Question: 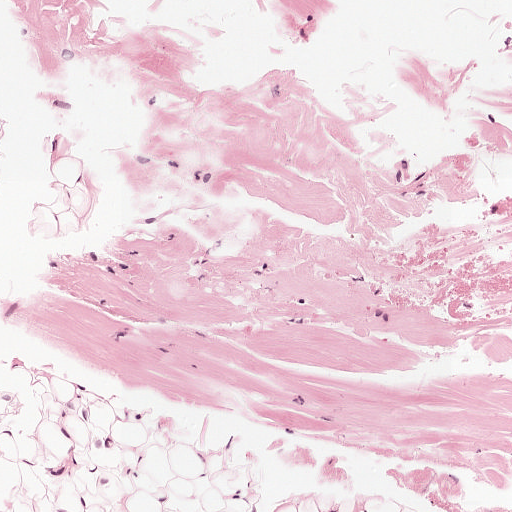
About what magnification does this crop show?

Choices:
 (A) about 5×
 (B) about 2.5×
 (C) about 20×
 (D) about 10×
 (E) about 40×

Answer: (D) about 10×
Lymph node section stained with H&E, from a whole-slide image of a breast-cancer sentinel node. Magnification about 10×, about 0.5 mm across the frame.